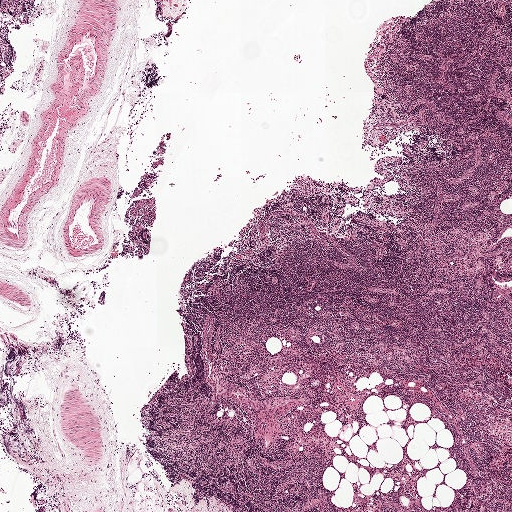
This is a crop of a whole-slide image: an H&E-stained breast-cancer sentinel lymph node section at roughly 2.5× magnification (the crop spans about 2.0 mm).
Question: Is any metastatic breast cancer visible in this crop?
Answer: No, this field holds no outlined metastasis.